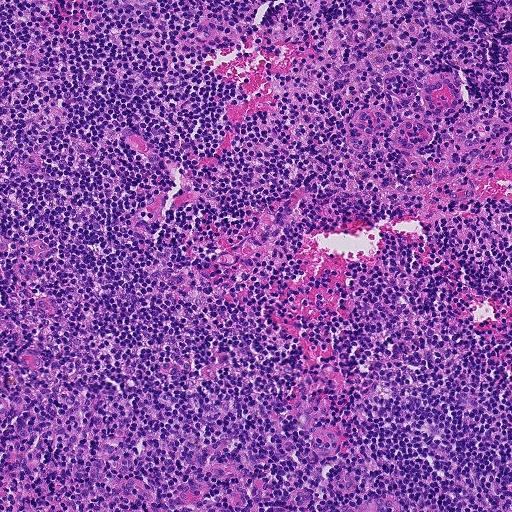
This is a crop of a whole-slide image: an H&E-stained breast-cancer sentinel lymph node section at roughly 10× magnification (the crop spans about 0.46 mm).
Question: Is any metastatic breast cancer visible in this crop?
Answer: No, this field holds no outlined metastasis.